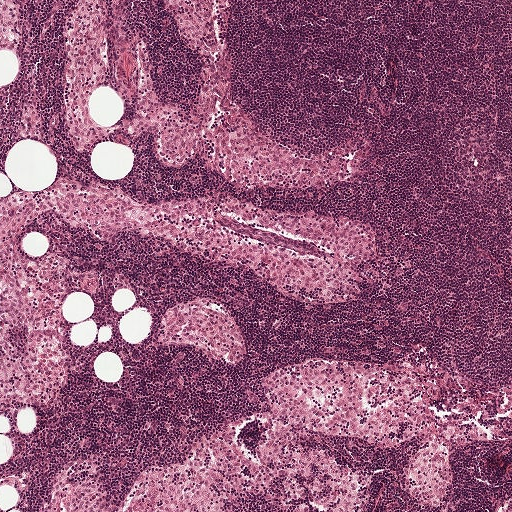
A 1-mm field of an H&E-stained sentinel lymph node from a breast-cancer patient (whole-slide image), shown at about 5×.